H&E-stained section of a sentinel lymph node (breast cancer), from a whole-slide image, viewed at about 5×: the field is about 0.93 mm across.
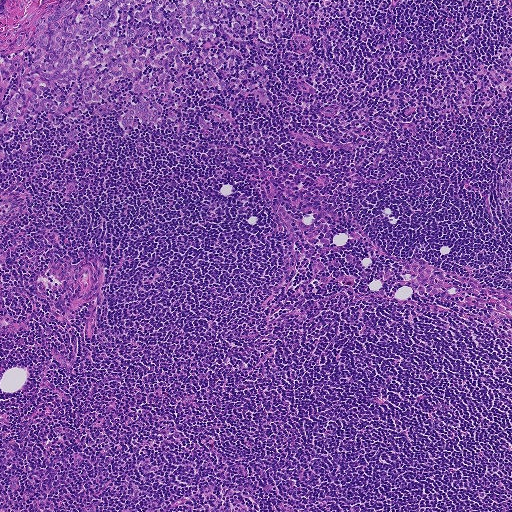
Question: Which parts of this field are metastatic tumour?
Answer: The outlined metastatic tumour's edge, as a closed clockwise path of 35 points: (0, 0), (305, 6), (274, 14), (292, 24), (271, 44), (213, 31), (212, 52), (228, 45), (262, 67), (262, 105), (238, 93), (250, 79), (204, 65), (229, 82), (203, 98), (194, 84), (209, 77), (191, 64), (182, 86), (152, 101), (178, 120), (137, 118), (120, 134), (121, 97), (142, 93), (122, 78), (100, 105), (118, 110), (73, 119), (67, 157), (62, 113), (56, 126), (26, 114), (34, 130), (3, 139).
The annotated tumour makes up about 10% of the crop.